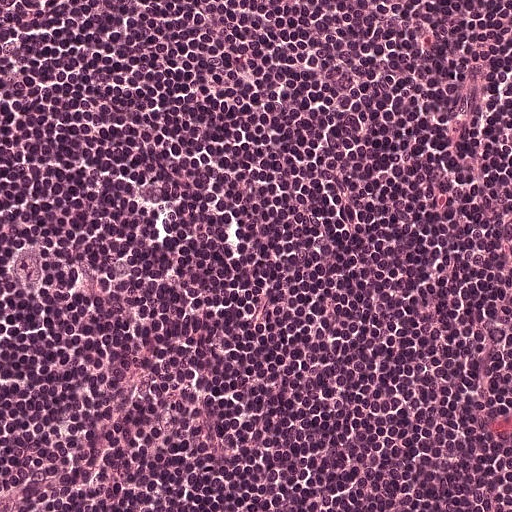
Lymph node section stained with H&E, from a whole-slide image of a breast-cancer sentinel node. Magnification about 20×, about 0.25 mm across the frame.